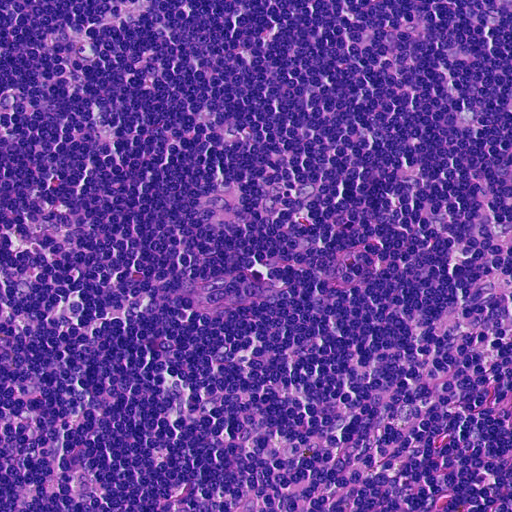
This is a crop of a whole-slide image: an H&E-stained breast-cancer sentinel lymph node section at roughly 20× magnification (the crop spans about 0.23 mm).